This is a crop of a whole-slide image: an H&E-stained breast-cancer sentinel lymph node section at roughly 20× magnification (the crop spans about 0.23 mm).
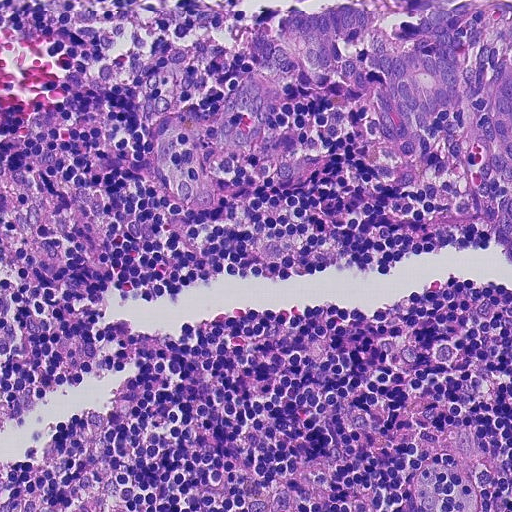
Question: Is there metastatic carcinoma in this field?
Answer: Yes.
One metastatic tumour region; its boundary, reduced to 24 corners and listed clockwise: (511, 0), (511, 268), (478, 226), (455, 242), (425, 231), (431, 200), (372, 175), (356, 96), (336, 89), (306, 87), (280, 118), (334, 155), (339, 164), (326, 178), (250, 192), (213, 216), (170, 207), (148, 163), (148, 80), (185, 46), (211, 38), (237, 47), (256, 30), (248, 2).
About 25% of the image area is annotated as tumour.